Question: 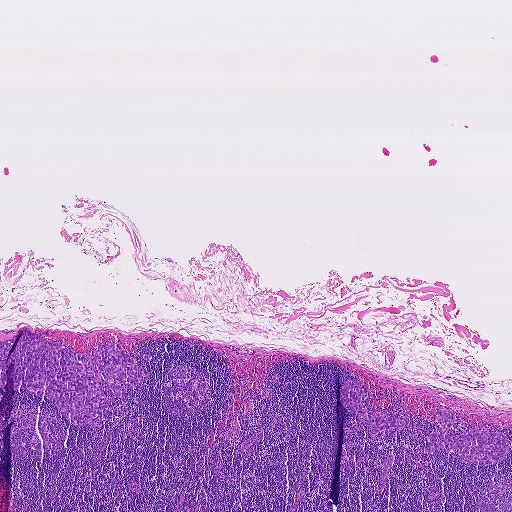
A 1.9-mm field of an H&E-stained sentinel lymph node from a breast-cancer patient (whole-slide image), shown at about 2.5×.
About how much of this crop is taken up by metastatic carcinoma?

Choices:
 (A) about 5% or less
 (B) about 10% to 20%
 (C) about 25% to 45%
 (D) none: no tumour is outlined
 (E) about 50% or more

Answer: (A) about 5% or less
Four metastatic tumour regions, each outlined as a closed clockwise path in crop pixels (x, y), largest first: region 1: (23, 327), (39, 334), (38, 340), (56, 341), (89, 358), (97, 344), (115, 344), (151, 372), (140, 387), (126, 388), (124, 395), (118, 398), (100, 388), (117, 408), (118, 415), (111, 413), (94, 426), (74, 425), (52, 401), (28, 392), (1, 392), (0, 404), (0, 339), (14, 336); region 2: (442, 408), (452, 413), (450, 428), (455, 432), (448, 439), (452, 441), (470, 428), (504, 432), (509, 442), (507, 453), (501, 462), (484, 465), (462, 462), (452, 450), (450, 454), (439, 449), (438, 453), (427, 454), (425, 445), (431, 445), (424, 434), (440, 428), (436, 416); region 3: (349, 378), (354, 380), (363, 387), (363, 401), (370, 410), (376, 411), (381, 409), (386, 411), (389, 416), (405, 414), (409, 418), (409, 424), (406, 428), (395, 427), (387, 434), (376, 432), (374, 427), (368, 427), (364, 423), (358, 414), (343, 407), (340, 402), (339, 391), (344, 380); region 4: (0, 408), (3, 418), (7, 423), (5, 429), (0, 430).
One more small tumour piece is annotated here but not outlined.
About 5% of the field is tumour.